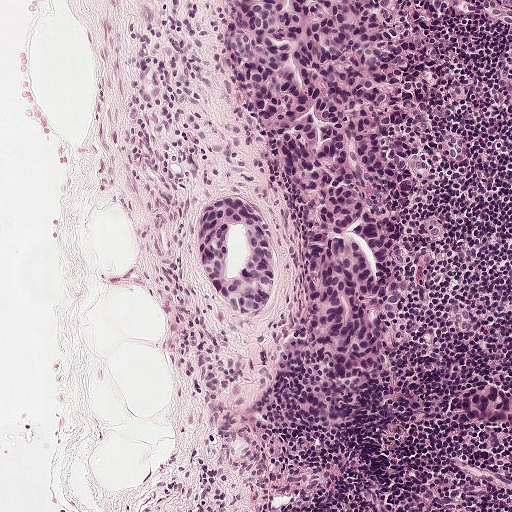
A 0.5-mm field of an H&E-stained sentinel lymph node from a breast-cancer patient (whole-slide image), shown at about 10×.
Boundaries of four metastatic tumour regions, simplified and listed clockwise, largest first: region 1: (511, 0), (511, 38), (454, 6), (438, 12), (476, 94), (462, 127), (468, 158), (420, 196), (417, 226), (434, 259), (412, 324), (391, 344), (389, 374), (368, 392), (330, 374), (304, 316), (310, 232), (244, 112), (222, 1); region 2: (223, 199), (254, 204), (274, 232), (279, 260), (277, 290), (268, 310), (253, 319), (238, 319), (206, 288), (200, 273), (196, 224), (202, 210); region 3: (463, 383), (490, 385), (511, 394), (511, 440), (480, 439), (466, 434), (460, 418), (445, 408), (449, 394), (456, 385); region 4: (510, 54), (511, 54), (511, 112), (508, 112), (506, 112), (506, 111), (504, 110), (502, 108), (499, 105), (496, 100), (496, 98), (497, 94), (498, 75), (501, 66), (505, 57), (508, 56).
Region 2 encloses a non-tumour hole of about 15% of its area.
About 30% of this field is tumour.